Question: 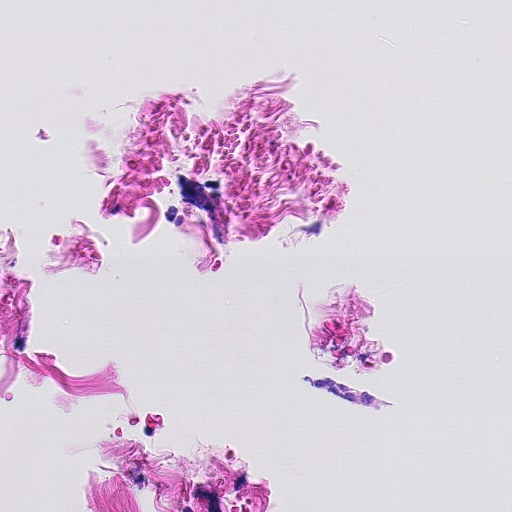
About what magnification does this crop show?

Choices:
 (A) about 20×
 (B) about 2.5×
 (C) about 40×
 (D) about 5×
 (E) about 10×

Answer: (A) about 20×
This is a crop of a whole-slide image: an H&E-stained breast-cancer sentinel lymph node section at roughly 20× magnification (the crop spans about 0.23 mm).